Question: 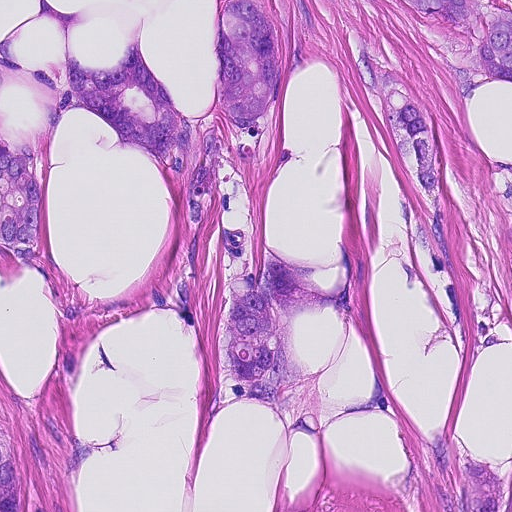
A 0.23-mm field of an H&E-stained sentinel lymph node from a breast-cancer patient (whole-slide image), shown at about 20×.
What fraction of the image area is metastatic tumour?

Choices:
 (A) about 5% or less
 (B) about 10% to 20%
 (C) about 50% or more
 (D) none: no tumour is outlined
 (E) about 25% to 45%

Answer: (E) about 25% to 45%
About 45% of the field is tumour.
Four metastatic tumour regions, each outlined as a closed clockwise path in crop pixels (x, y), largest first: region 1: (217, 0), (310, 0), (315, 44), (234, 150), (250, 283), (273, 242), (348, 300), (286, 340), (314, 374), (271, 511), (274, 406), (208, 410), (212, 217), (194, 320), (140, 309), (78, 351), (73, 429), (117, 439), (74, 509), (0, 511), (0, 39), (106, 64), (138, 21), (207, 119); region 2: (318, 0), (374, 0), (366, 3), (372, 29), (429, 119), (458, 277), (463, 348), (458, 320), (432, 272), (367, 92), (332, 12); region 3: (397, 0), (484, 0), (492, 6), (511, 11), (511, 81), (484, 80), (464, 100), (461, 108), (408, 14); region 4: (493, 159), (511, 159), (511, 214), (508, 207), (492, 186).